Question: 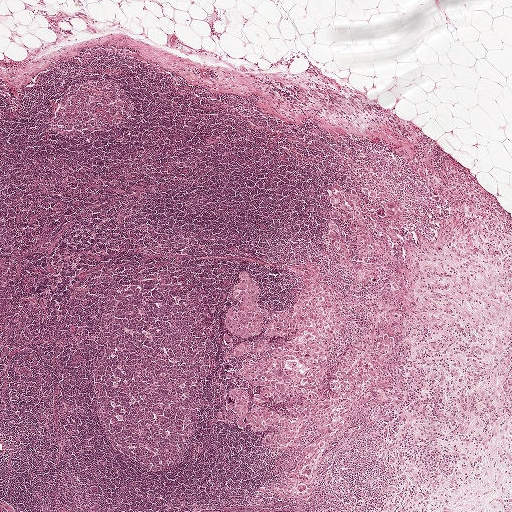
H&E-stained section of a sentinel lymph node (breast cancer), from a whole-slide image, viewed at about 2.5×: the field is about 2.0 mm across.
Roughly what share of this field is metastatic tumour?

Choices:
 (A) about 5% or less
 (B) about 10% to 20%
 (C) about 25% to 45%
 (D) none: no tumour is outlined
 (E) about 50% or more

Answer: (B) about 10% to 20%
About 15% of the field is tumour.
The outlined metastatic tumour's edge, as a closed clockwise path of 21 points: (337, 178), (386, 184), (417, 219), (413, 334), (383, 379), (358, 392), (312, 499), (257, 497), (272, 458), (254, 434), (216, 413), (228, 382), (221, 333), (234, 301), (230, 286), (245, 268), (264, 302), (286, 307), (304, 264), (343, 284), (327, 186).